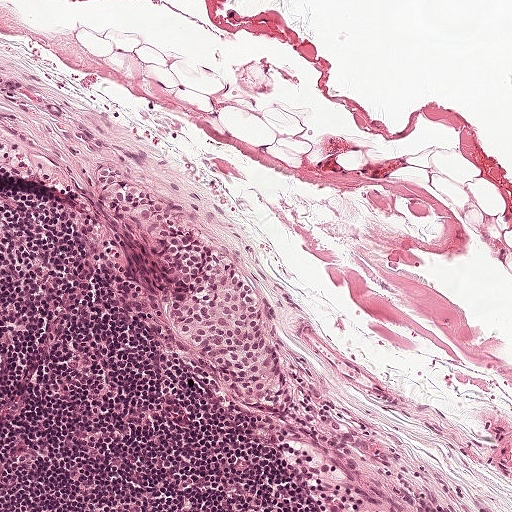
This is a crop of a whole-slide image: an H&E-stained breast-cancer sentinel lymph node section at roughly 10× magnification (the crop spans about 0.5 mm).
Tumour region outline (a closed clockwise path, crop pixels): (108, 169), (128, 176), (165, 202), (256, 291), (275, 348), (287, 365), (293, 415), (288, 426), (264, 425), (241, 414), (202, 356), (182, 342), (158, 257), (137, 233), (119, 224), (96, 176).
Tumour covers about 5% of the frame.